Question: 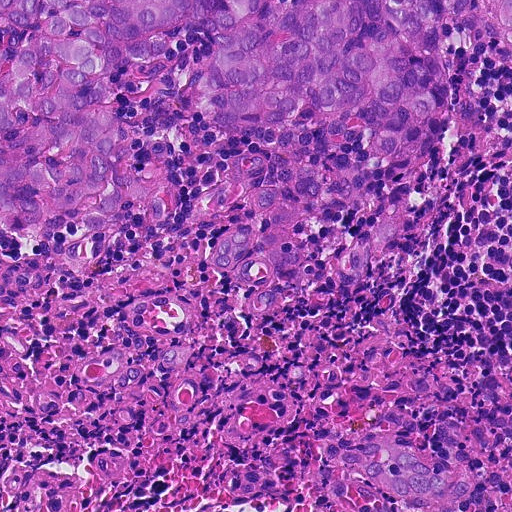
A 0.23-mm field of an H&E-stained sentinel lymph node from a breast-cancer patient (whole-slide image), shown at about 20×.
What fraction of the image area is metastatic tumour?

Choices:
 (A) about 5% or less
 (B) about 10% to 20%
 (C) about 25% to 45%
 (D) about 50% or more
 (E) none: no tumour is outlined

Answer: (C) about 25% to 45%
About 30% of the field is tumour.
Three metastatic tumour regions, each outlined as a closed clockwise path in crop pixels (x, y), largest first: region 1: (0, 0), (511, 0), (511, 49), (492, 18), (441, 47), (457, 118), (420, 158), (385, 158), (368, 128), (215, 128), (188, 82), (212, 56), (196, 28), (112, 78), (132, 171), (157, 165), (162, 223), (150, 226), (140, 198), (122, 198), (115, 234), (2, 227); region 2: (334, 437), (380, 438), (423, 458), (431, 470), (445, 478), (455, 466), (470, 469), (472, 484), (466, 499), (438, 509), (422, 508), (393, 498), (366, 478), (332, 470), (321, 458), (319, 443); region 3: (251, 150), (266, 160), (256, 172), (252, 186), (268, 184), (281, 189), (279, 204), (254, 223), (257, 238), (232, 276), (217, 274), (210, 261), (212, 246), (246, 208), (244, 194), (229, 166), (236, 152).